A 0.51-mm field of an H&E-stained sentinel lymph node from a breast-cancer patient (whole-slide image), shown at about 10×.
Image:
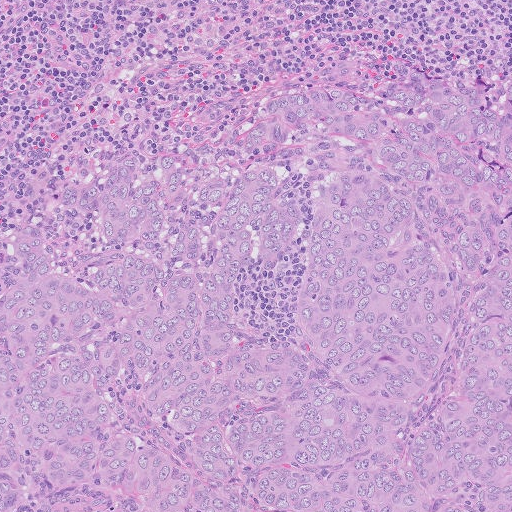
Question:
Which parts of this field are metastatic tumour? Answer with the outline of each region, in pixels.
Answer:
The outlined metastatic tumour's edge, as a closed clockwise path of 9 points: (412, 64), (468, 88), (511, 85), (511, 511), (0, 511), (0, 228), (168, 130), (309, 80), (394, 76).
Tumour covers about 75% of the frame.